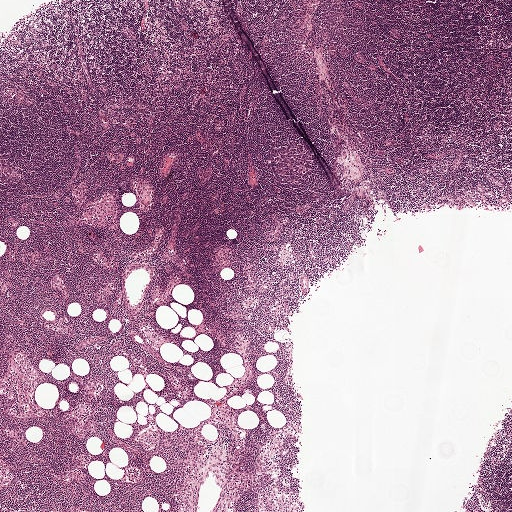
Lymph node section stained with H&E, from a whole-slide image of a breast-cancer sentinel node. Magnification about 2.5×, about 2.0 mm across the frame.
Question: Is any metastatic breast cancer visible in this crop?
Answer: No: no metastatic tumour is outlined anywhere in this field.